This is a crop of a whole-slide image: an H&E-stained breast-cancer sentinel lymph node section at roughly 5× magnification (the crop spans about 0.93 mm).
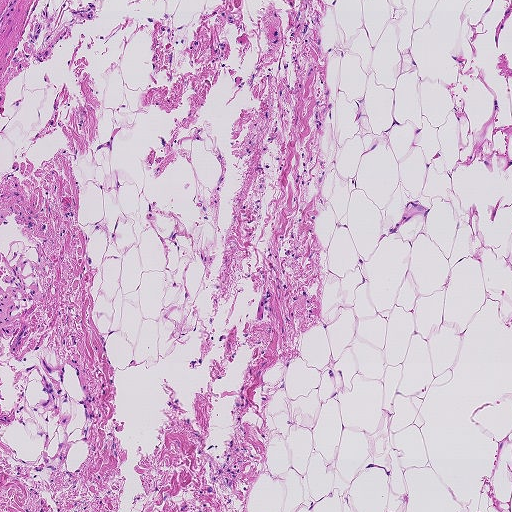
Question: Is there metastatic carcinoma in this field?
Answer: No, this field holds no outlined metastasis.